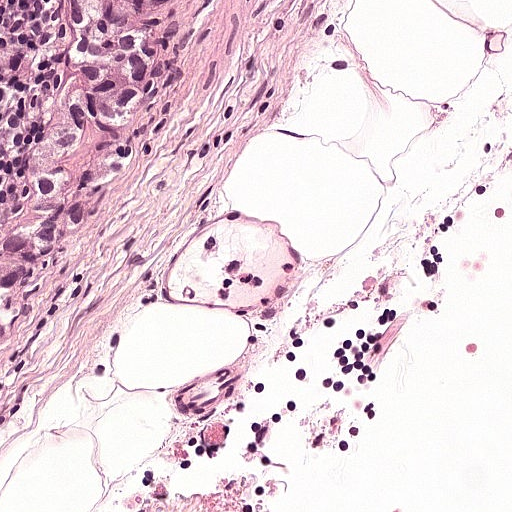
H&E-stained section of a sentinel lymph node (breast cancer), from a whole-slide image, viewed at about 20×: the field is about 0.25 mm across.
One metastatic tumour region; its boundary, reduced to 10 corners and listed clockwise: (72, 0), (193, 0), (180, 72), (134, 148), (96, 242), (76, 270), (32, 304), (3, 362), (0, 189), (50, 92).
About 15% of the image area is annotated as tumour.